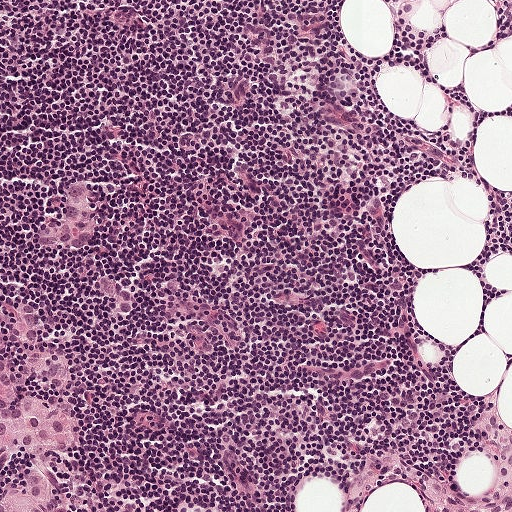
H&E-stained section of a sentinel lymph node (breast cancer), from a whole-slide image, viewed at about 10×: the field is about 0.5 mm across.
Question: Does this lymph node field contain metastatic tumour?
Answer: Yes.
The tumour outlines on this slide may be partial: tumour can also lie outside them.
Outlines of three tumour regions, largest first (closed clockwise paths, crop pixels): region 1: (35, 304), (44, 328), (40, 351), (58, 352), (70, 365), (66, 390), (78, 426), (75, 445), (48, 450), (42, 457), (53, 490), (53, 511), (0, 511), (0, 307); region 2: (76, 181), (86, 184), (95, 211), (95, 239), (79, 250), (54, 250), (31, 241), (40, 224), (58, 216), (62, 198), (69, 186); region 3: (113, 276), (132, 291), (136, 307), (122, 315), (112, 310), (114, 299), (106, 296), (96, 283), (102, 278).
The annotated tumour makes up about 5% of the crop.